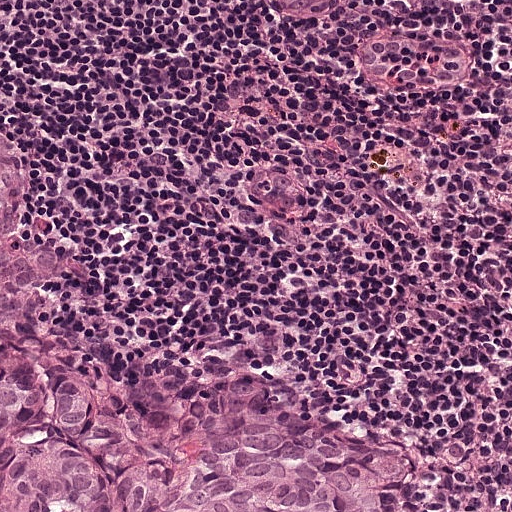
Lymph node section stained with H&E, from a whole-slide image of a breast-cancer sentinel node. Magnification about 20×, about 0.25 mm across the frame.
One metastatic tumour region; its boundary, reduced to 12 corners and listed clockwise: (0, 135), (26, 185), (56, 204), (71, 264), (129, 332), (229, 388), (251, 378), (268, 384), (387, 444), (413, 474), (393, 508), (0, 511).
About 25% of this field is tumour.